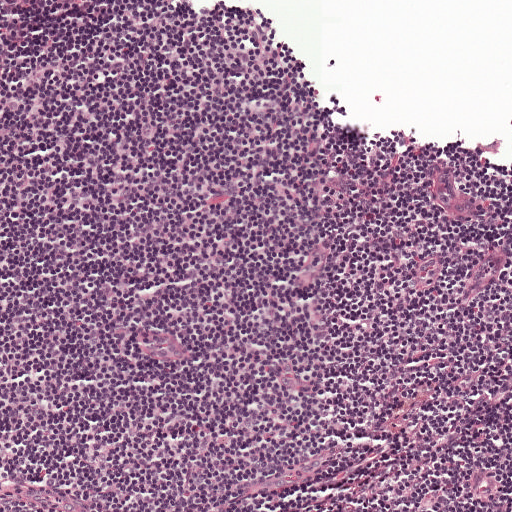
H&E-stained section of a sentinel lymph node (breast cancer), from a whole-slide image, viewed at about 10×: the field is about 0.5 mm across.